A 0.93-mm field of an H&E-stained sentinel lymph node from a breast-cancer patient (whole-slide image), shown at about 5×.
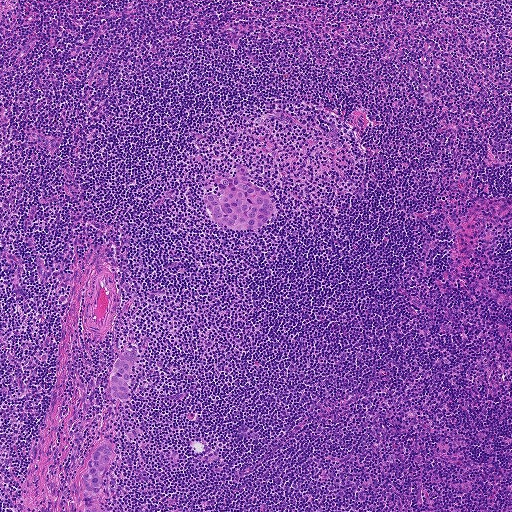
Boundaries of three metastatic tumour regions, simplified and listed clockwise, largest first: region 1: (235, 174), (247, 177), (266, 192), (274, 201), (274, 213), (269, 223), (259, 229), (233, 232), (218, 227), (209, 219), (205, 208), (205, 196), (210, 193), (220, 194), (216, 186), (223, 177); region 2: (103, 443), (113, 447), (113, 458), (107, 472), (102, 477), (105, 488), (100, 502), (102, 511), (83, 511), (82, 483), (79, 475), (85, 470), (87, 459); region 3: (126, 346), (137, 351), (137, 364), (130, 376), (130, 401), (116, 401), (110, 392), (107, 380), (116, 355).
Under 5% of this field is tumour.